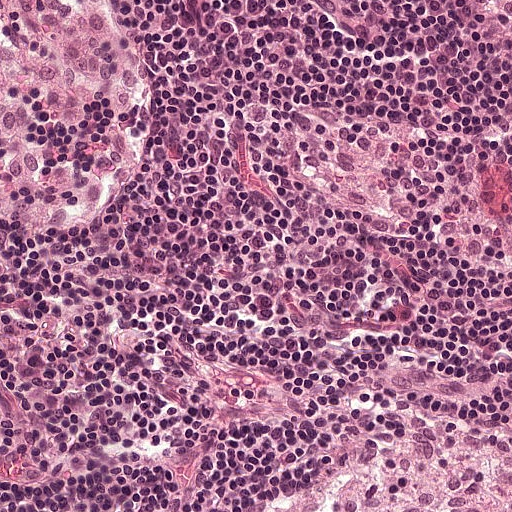
H&E-stained section of a sentinel lymph node (breast cancer), from a whole-slide image, viewed at about 20×: the field is about 0.25 mm across.
Question: Is any metastatic breast cancer visible in this crop?
Answer: No: no metastatic tumour is outlined anywhere in this field.